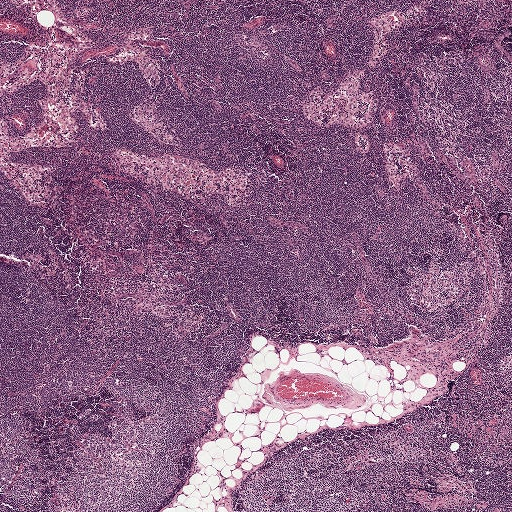
A 2.0-mm field of an H&E-stained sentinel lymph node from a breast-cancer patient (whole-slide image), shown at about 2.5×.